A 1-mm field of an H&E-stained sentinel lymph node from a breast-cancer patient (whole-slide image), shown at about 5×.
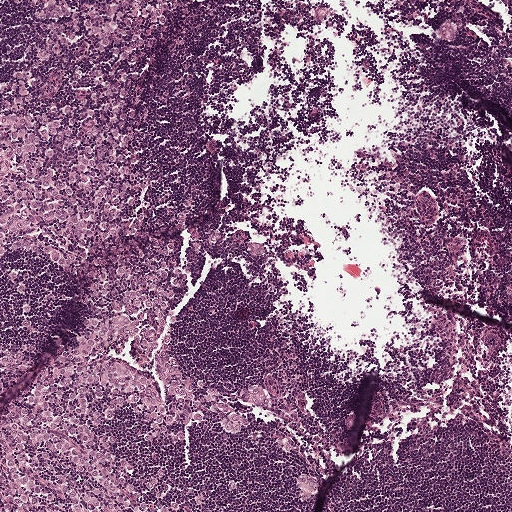
Metastatic tumour is annotated in this field.
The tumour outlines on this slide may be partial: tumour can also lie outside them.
Outlines of two tumour regions, largest first (closed clockwise paths, crop pixels): region 1: (5, 0), (171, 8), (141, 139), (183, 226), (172, 354), (256, 431), (242, 444), (184, 425), (154, 449), (105, 412), (97, 445), (199, 510), (0, 511), (4, 415), (78, 337), (121, 253), (180, 240), (177, 226), (116, 234), (71, 278), (0, 260), (0, 83), (41, 44), (34, 13); region 2: (0, 332), (16, 341), (21, 352), (20, 373), (0, 402).
About 30% of the image area is annotated as tumour.